Lymph node section stained with H&E, from a whole-slide image of a breast-cancer sentinel node. Magnification about 20×, about 0.23 mm across the frame.
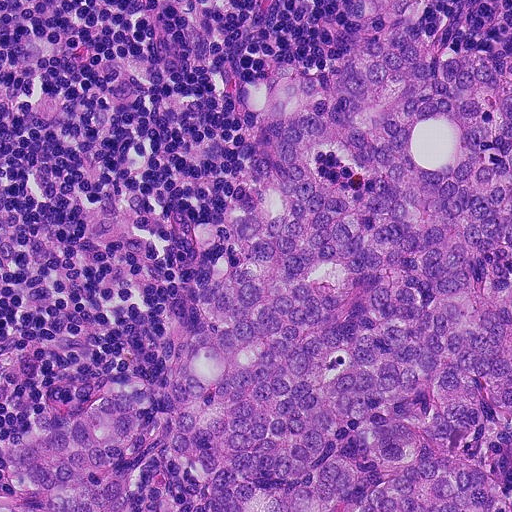
The outlined metastatic tumour's edge, as a closed clockwise path of 19 points: (357, 0), (430, 0), (430, 31), (458, 54), (511, 6), (511, 511), (0, 511), (0, 494), (16, 488), (6, 452), (32, 430), (98, 398), (122, 373), (158, 382), (184, 276), (246, 146), (244, 75), (330, 68), (354, 39).
Tumour covers about 65% of the frame.